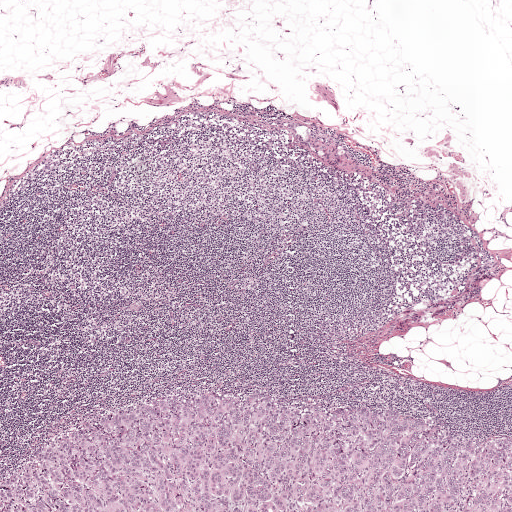
Lymph node section stained with H&E, from a whole-slide image of a breast-cancer sentinel node. Magnification about 2.5×, about 2.0 mm across the frame.
One metastatic tumour region; its boundary, reduced to 8 corners and listed clockwise: (208, 391), (399, 412), (458, 434), (509, 432), (511, 511), (0, 511), (0, 476), (89, 421).
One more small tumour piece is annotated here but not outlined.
Tumour covers about 20% of the frame.